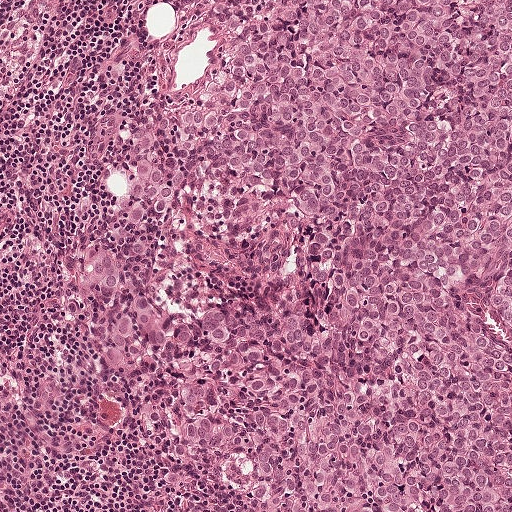
H&E-stained section of a sentinel lymph node (breast cancer), from a whole-slide image, viewed at about 10×: the field is about 0.5 mm across.
Question: Is there metastatic carcinoma in this field?
Answer: Yes.
Metastatic tumour outline, simplified to 15 points and listed clockwise in crop pixels (x, y): (172, 0), (511, 0), (511, 511), (234, 511), (242, 464), (160, 488), (153, 376), (121, 391), (65, 304), (73, 270), (131, 195), (124, 134), (166, 116), (210, 66), (202, 17).
Tumour covers about 70% of the frame.